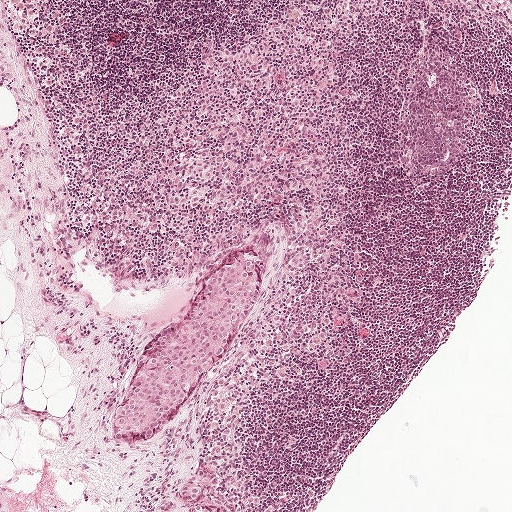
A 1-mm field of an H&E-stained sentinel lymph node from a breast-cancer patient (whole-slide image), shown at about 5×.
Question: Does this lymph node field contain metastatic tumour?
Answer: Yes.
The outlined metastatic tumour's edge, as a closed clockwise path of 15 points: (262, 248), (269, 264), (269, 278), (252, 322), (222, 348), (206, 378), (158, 435), (132, 447), (112, 446), (110, 407), (126, 390), (159, 331), (190, 309), (199, 291), (242, 251).
About 5% of this field is tumour.